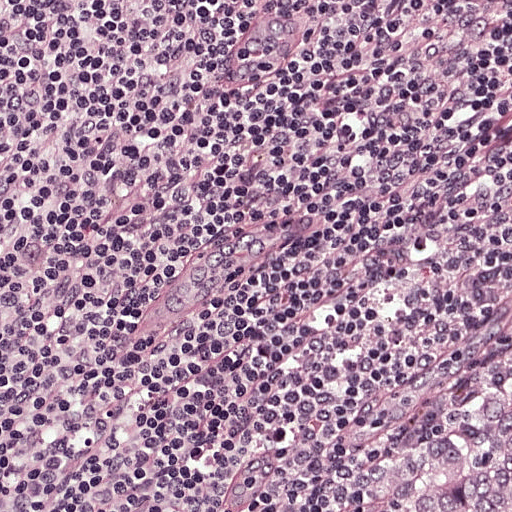
H&E-stained section of a sentinel lymph node (breast cancer), from a whole-slide image, viewed at about 20×: the field is about 0.25 mm across.
Metastatic tumour outline, simplified to 8 points and listed clockwise in crop pixels (x, y): (511, 265), (511, 511), (304, 511), (329, 497), (346, 466), (372, 386), (393, 350), (423, 320).
About 10% of this field is tumour.